H&E-stained section of a sentinel lymph node (breast cancer), from a whole-slide image, viewed at about 10×: the field is about 0.5 mm across.
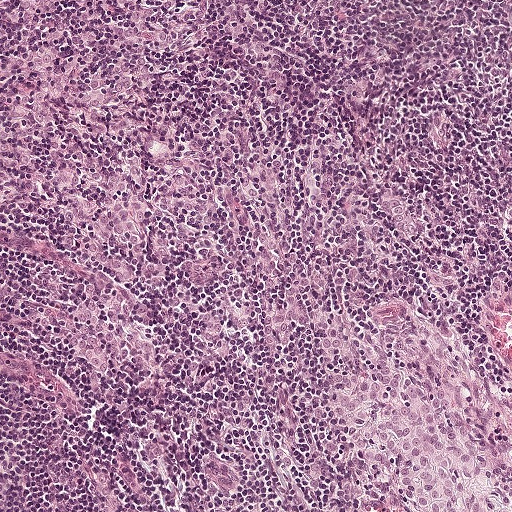
The outlined metastatic tumour's edge, as a closed clockwise path of 14 points: (342, 333), (359, 335), (465, 405), (488, 444), (502, 511), (418, 511), (388, 492), (363, 454), (344, 436), (320, 428), (318, 412), (338, 394), (338, 362), (324, 346).
About 5% of the image area is annotated as tumour.